Question: 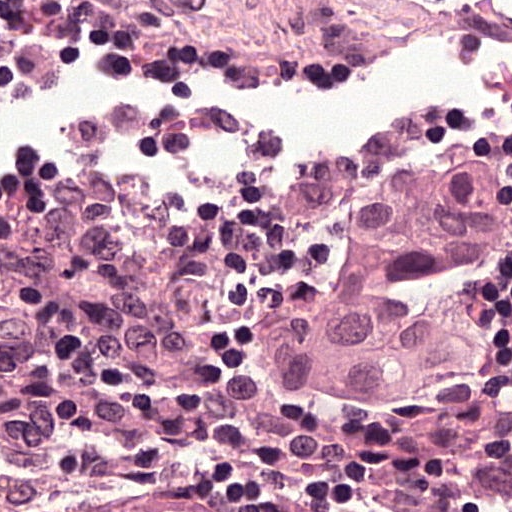
A 0.12-mm field of an H&E-stained sentinel lymph node from a breast-cancer patient (whole-slide image), shown at about 40×.
About how much of this crop is taken up by metastatic carcinoma?

Choices:
 (A) none: no tumour is outlined
 (B) about 5% or less
 (C) about 50% or more
 (D) about 10% to 20%
 (E) about 25% to 45%

Answer: (D) about 10% to 20%
About 20% of the field is tumour.
One metastatic tumour region; its boundary, reduced to 17 corners and listed clockwise: (433, 129), (496, 136), (511, 155), (510, 234), (465, 268), (467, 292), (511, 307), (510, 339), (465, 397), (423, 426), (299, 426), (241, 381), (252, 313), (294, 268), (333, 255), (339, 207), (370, 163).